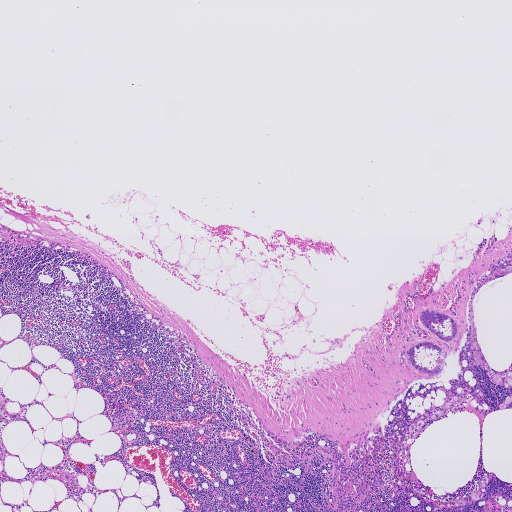
This is a crop of a whole-slide image: an H&E-stained breast-cancer sentinel lymph node section at roughly 2.5× magnification (the crop spans about 1.9 mm).
Two metastatic tumour regions, each outlined as a closed clockwise path in crop pixels (x, y), largest first: region 1: (425, 342), (443, 349), (447, 355), (444, 370), (438, 375), (434, 375), (418, 371), (408, 360), (407, 352), (412, 347); region 2: (426, 307), (441, 314), (444, 313), (454, 320), (457, 327), (457, 335), (452, 340), (444, 341), (421, 323), (419, 315), (423, 309).
The annotated tumour makes up under 5% of the crop.